Image:
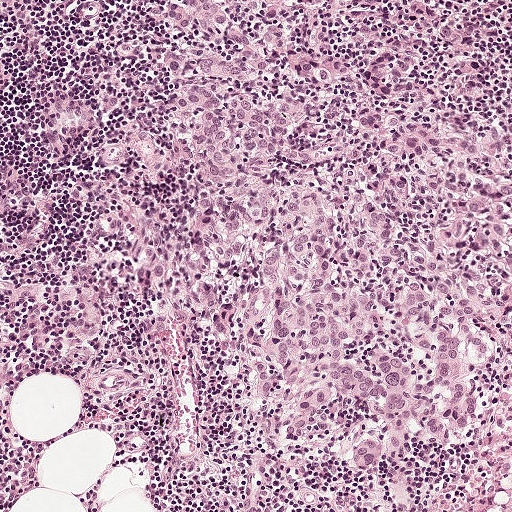
This is a crop of a whole-slide image: an H&E-stained breast-cancer sentinel lymph node section at roughly 10× magnification (the crop spans about 0.5 mm).
Question:
Which parts of this field are metastatic tumour?
Answer:
Tumour region outline (a closed clockwise path, crop pixels): (511, 0), (485, 86), (511, 132), (511, 309), (501, 312), (482, 367), (469, 432), (441, 439), (428, 413), (403, 464), (382, 474), (288, 453), (235, 359), (190, 309), (158, 293), (134, 234), (146, 218), (192, 202), (169, 134), (177, 31), (168, 3).
The annotated tumour makes up about 55% of the crop.